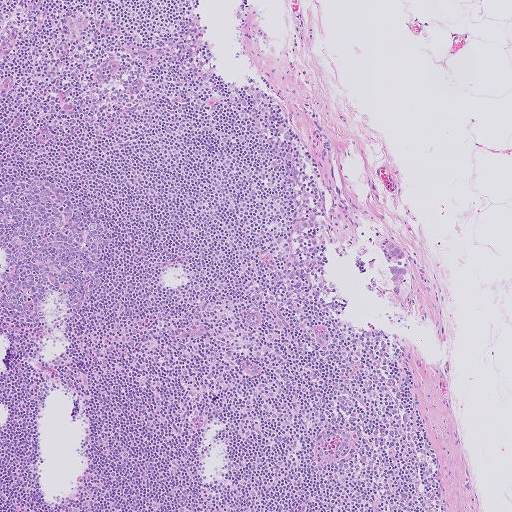
H&E-stained section of a sentinel lymph node (breast cancer), from a whole-slide image, viewed at about 5×: the field is about 1.0 mm across.
Question: Describe where the metastatic carcinoma lies in this crop.
Answer: Outlines of two tumour regions, largest first (closed clockwise paths, crop pixels): region 1: (390, 267), (404, 267), (406, 269), (406, 273), (404, 275), (402, 282), (400, 284), (399, 294), (395, 293), (394, 290), (391, 280), (391, 273), (389, 270); region 2: (384, 241), (391, 241), (400, 249), (405, 256), (401, 260), (402, 264), (398, 265), (396, 260), (392, 260), (385, 248).
The annotated tumour makes up under 5% of the crop.